This is a crop of a whole-slide image: an H&E-stained breast-cancer sentinel lymph node section at roughly 2.5× magnification (the crop spans about 1.9 mm).
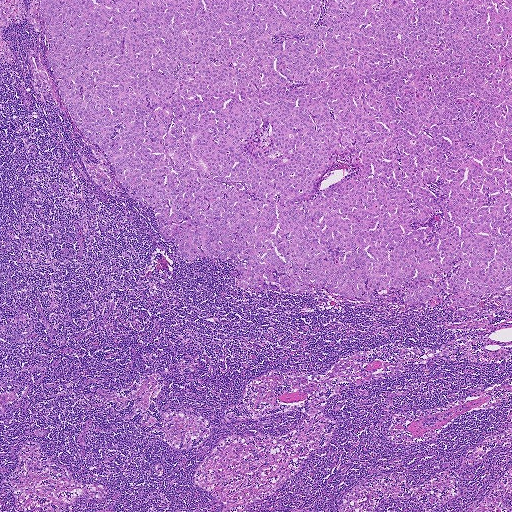
Question: Describe where the metastatic carcinoma lies in this crop.
Answer: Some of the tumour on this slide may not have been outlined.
Outlines of two tumour regions, largest first (closed clockwise paths, crop pixels): region 1: (511, 0), (511, 293), (480, 297), (464, 316), (441, 290), (406, 304), (415, 283), (374, 288), (368, 302), (269, 281), (236, 286), (234, 266), (246, 258), (188, 262), (72, 120), (39, 2); region 2: (511, 294), (511, 309), (505, 309), (503, 307), (502, 303), (502, 300), (503, 297), (506, 295).
The annotated tumour makes up about 45% of the crop.